Question: 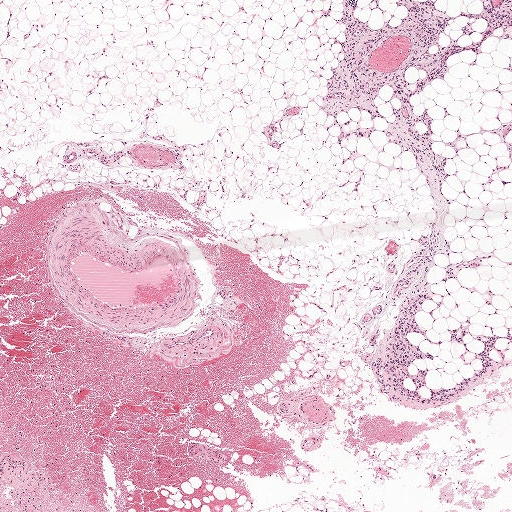
A 2.0-mm field of an H&E-stained sentinel lymph node from a breast-cancer patient (whole-slide image), shown at about 2.5×.
Estimate the proportion of this field that is metastatic tumour.

Choices:
 (A) about 10% to 20%
 (B) about 5% or less
 (C) none: no tumour is outlined
 (D) about 50% or more
 (E) about 25% to 45%

Answer: (A) about 10% to 20%
Two metastatic tumour regions, each outlined as a closed clockwise path in crop pixels (x, y), largest first: region 1: (343, 0), (351, 0), (367, 24), (396, 25), (407, 8), (395, 0), (436, 3), (450, 19), (434, 52), (469, 22), (458, 13), (479, 14), (479, 0), (511, 0), (511, 39), (484, 38), (471, 66), (472, 47), (451, 49), (443, 80), (411, 99), (415, 113), (425, 109), (438, 120), (445, 105), (451, 114), (430, 126), (450, 171), (434, 186), (406, 148), (378, 131), (336, 141), (337, 123), (318, 102), (342, 54), (343, 26), (321, 16), (321, 6), (341, 18); region 2: (509, 121), (511, 122), (511, 130), (507, 132), (505, 135), (505, 137), (506, 139), (511, 139), (511, 161), (510, 160), (508, 153), (505, 145), (502, 143), (501, 140), (498, 137), (496, 133), (491, 131), (491, 130), (495, 127).
One more annotated tumour region covers under 5% of the frame and lies mostly in its bottom right.
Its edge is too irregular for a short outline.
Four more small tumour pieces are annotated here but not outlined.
About 10% of the field is tumour.